A 0.46-mm field of an H&E-stained sentinel lymph node from a breast-cancer patient (whole-slide image), shown at about 10×.
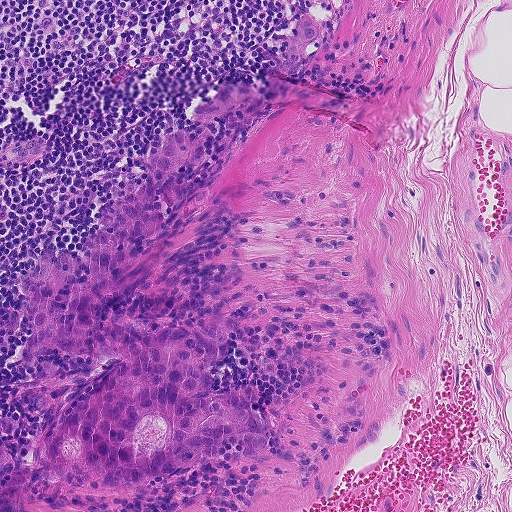
Question: Which parts of this field are metastatic tumour?
Answer: Outlines of two tumour regions, largest first (closed clockwise paths, crop pixels): region 1: (314, 18), (322, 30), (298, 66), (212, 123), (202, 166), (164, 186), (159, 267), (108, 316), (152, 332), (225, 327), (226, 355), (203, 371), (246, 399), (268, 464), (253, 467), (235, 445), (112, 496), (40, 473), (48, 430), (108, 364), (52, 352), (69, 392), (32, 404), (44, 361), (20, 348), (27, 276), (45, 252), (108, 230), (98, 213), (132, 194), (159, 141), (176, 130), (194, 138), (206, 123), (192, 120), (194, 106), (236, 82), (265, 86), (300, 19); region 2: (8, 416), (16, 420), (20, 427), (14, 433), (6, 436), (3, 444), (11, 459), (10, 467), (0, 470), (0, 418).
The annotated tumour makes up about 20% of the crop.